H&E-stained section of a sentinel lymph node (breast cancer), from a whole-slide image, viewed at about 10×: the field is about 0.46 mm across.
Image:
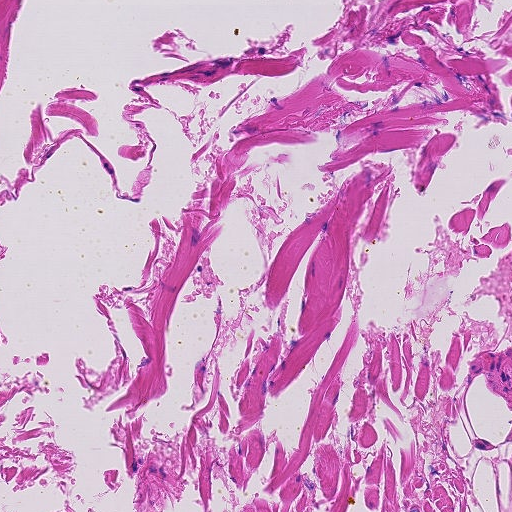
Question:
Is any metastatic breast cancer visible in this crop?
Answer:
No. No metastatic tumour is outlined in this field.